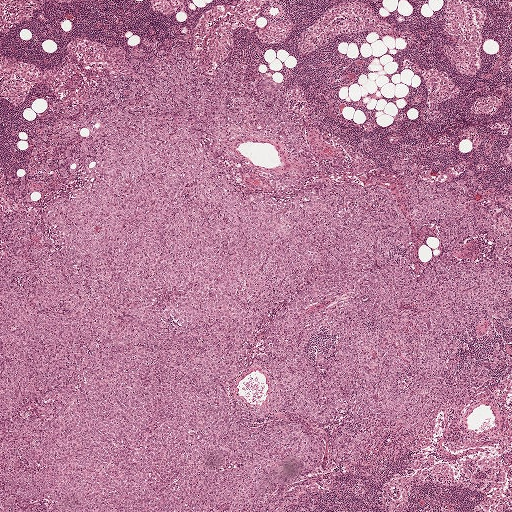
H&E-stained section of a sentinel lymph node (breast cancer), from a whole-slide image, viewed at about 2.5×: the field is about 2.0 mm across.
Question: Does this lymph node field contain metastatic tumour?
Answer: Yes.
Outlines of two tumour regions, largest first (closed clockwise paths, crop pixels): region 1: (132, 45), (272, 78), (416, 274), (440, 240), (394, 161), (511, 209), (510, 328), (445, 367), (491, 379), (344, 471), (346, 415), (295, 418), (323, 455), (287, 511), (0, 511), (3, 187), (78, 188), (31, 147); region 2: (486, 330), (491, 332), (493, 335), (492, 340), (499, 345), (499, 350), (502, 350), (504, 354), (504, 357), (501, 360), (499, 366), (494, 368), (488, 366), (492, 346), (491, 342), (484, 337).
About 65% of this field is tumour.